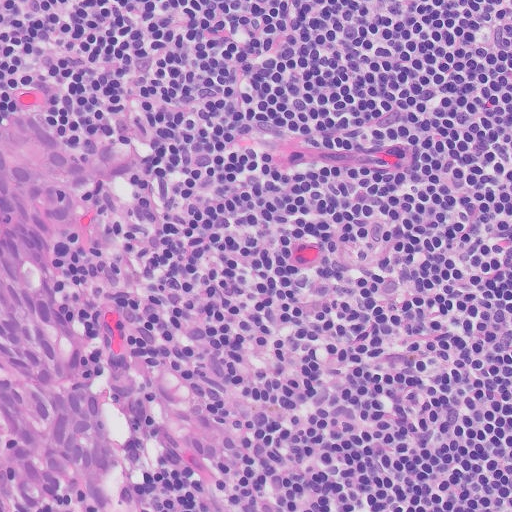
A 0.26-mm field of an H&E-stained sentinel lymph node from a breast-cancer patient (whole-slide image), shown at about 20×.
Tumour region outline (a closed clockwise path, crop pixels): (32, 106), (80, 142), (98, 170), (98, 204), (68, 260), (117, 446), (95, 504), (69, 511), (32, 506), (0, 488), (0, 116).
The annotated tumour makes up about 15% of the crop.